Image:
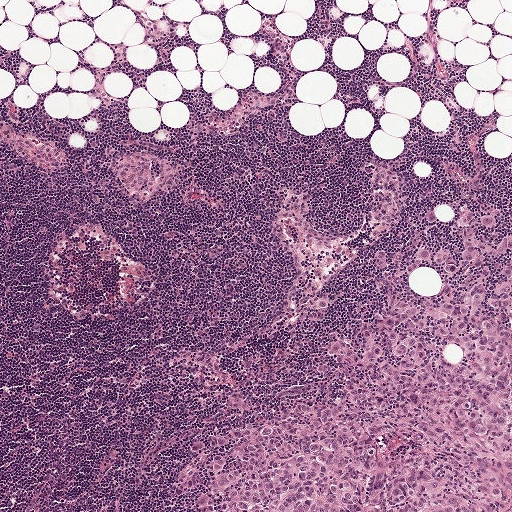
This is a crop of a whole-slide image: an H&E-stained breast-cancer sentinel lymph node section at roughly 5× magnification (the crop spans about 1 mm).
Question:
Describe where the metastatic carcinoma lies in this crop.
Answer:
Boundaries of two metastatic tumour regions, simplified and listed clockwise, largest first: region 1: (461, 206), (501, 215), (486, 233), (511, 233), (511, 511), (187, 511), (191, 493), (176, 500), (196, 436), (280, 418), (328, 392), (338, 364), (324, 340), (330, 327), (357, 328), (380, 299), (375, 254), (463, 242); region 2: (320, 300), (325, 300), (328, 301), (328, 302), (328, 306), (326, 310), (324, 317), (318, 317), (310, 316), (309, 313), (310, 313), (318, 308), (319, 302).
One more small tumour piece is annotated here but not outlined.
About 25% of the image area is annotated as tumour.